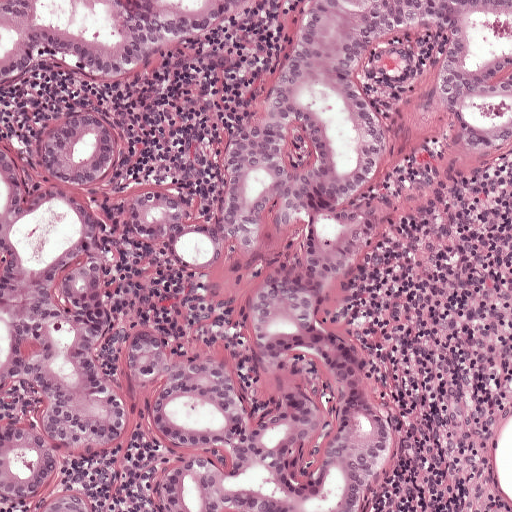
A 0.5-mm field of an H&E-stained sentinel lymph node from a breast-cancer patient (whole-slide image), shown at about 10×.
Question: Where is the metastatic tumour in this field? Give each region's outline as (x, y) pixel points.
Answer: Tumour region outline (a closed clockwise path, crop pixels): (0, 0), (244, 0), (236, 33), (188, 75), (128, 88), (115, 147), (176, 154), (231, 126), (277, 2), (511, 0), (511, 147), (431, 176), (359, 282), (375, 348), (408, 397), (418, 457), (374, 499), (377, 511), (0, 511).
About 80% of this field is tumour.